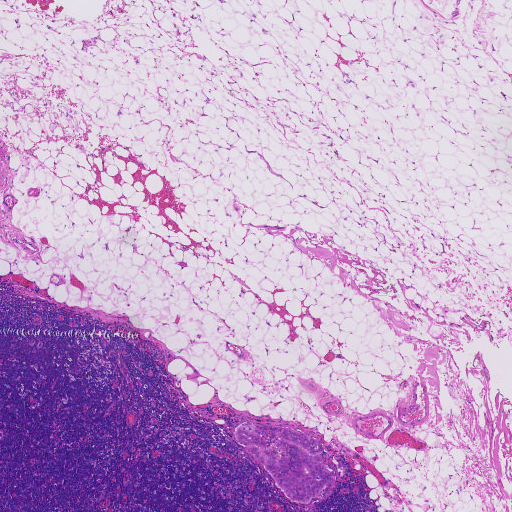
Lymph node section stained with H&E, from a whole-slide image of a breast-cancer sentinel node. Magnification about 2.5×, about 1.9 mm across the frame.
Metastatic tumour outline, simplified to 16 points and listed clockwise in crop pixels (x, y): (247, 421), (292, 429), (319, 439), (324, 448), (318, 463), (325, 463), (334, 475), (330, 495), (323, 499), (322, 491), (312, 497), (308, 503), (295, 503), (286, 497), (235, 436), (236, 427).
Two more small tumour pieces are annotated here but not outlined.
Under 5% of the image area is annotated as tumour.